Image:
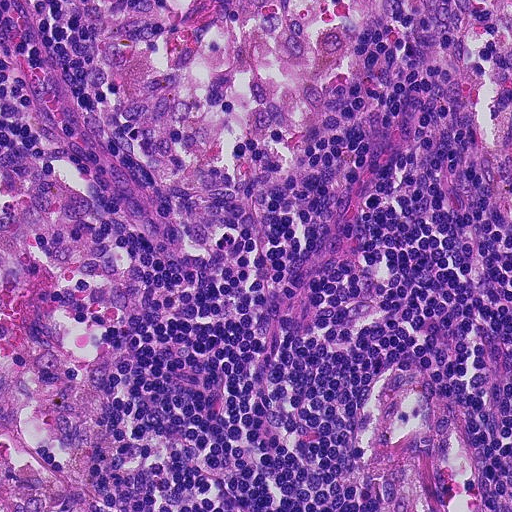
A 0.23-mm field of an H&E-stained sentinel lymph node from a breast-cancer patient (whole-slide image), shown at about 20×.
Question:
Is any metastatic breast cancer visible in this crop?
Answer:
No: no metastatic tumour is outlined anywhere in this field.